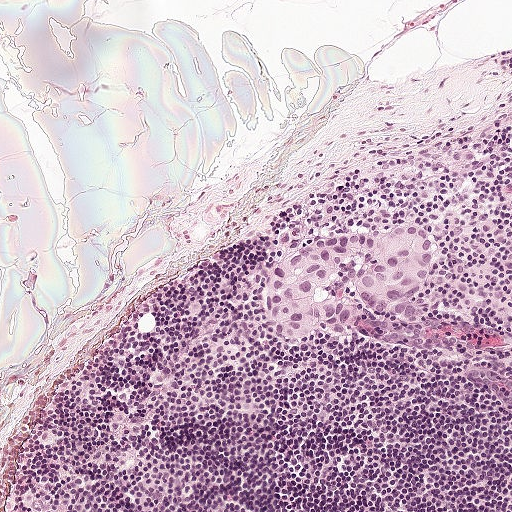
A 0.5-mm field of an H&E-stained sentinel lymph node from a breast-cancer patient (whole-slide image), shown at about 10×.
Question: Is any metastatic breast cancer visible in this crop?
Answer: Yes.
Metastatic tumour outline, simplified to 15 points and listed clockwise in crop pixels (x, y): (408, 220), (431, 234), (435, 254), (423, 288), (409, 299), (400, 299), (386, 313), (354, 321), (346, 339), (292, 339), (268, 328), (265, 282), (278, 260), (333, 223), (358, 229).
About 5% of this field is tumour.